Image:
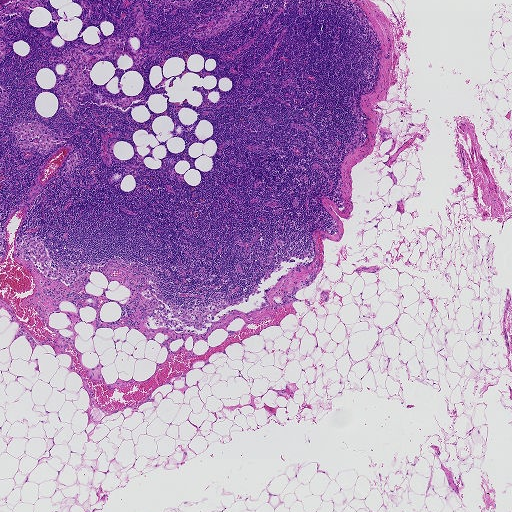
H&E-stained section of a sentinel lymph node (breast cancer), from a whole-slide image, viewed at about 2.5×: the field is about 1.9 mm across.
Question:
Does this lymph node field contain metastatic tumour?
Answer:
No, this field holds no outlined metastasis.